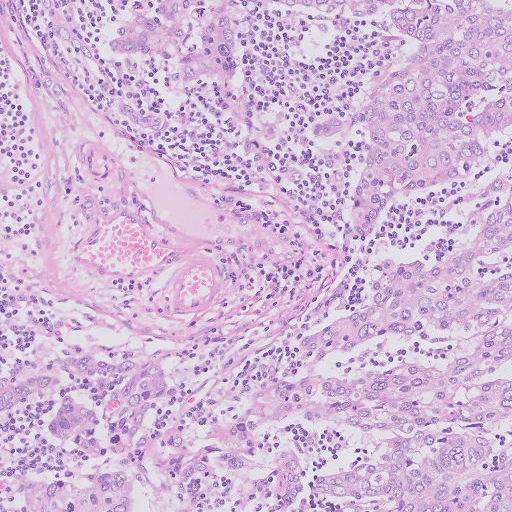
This is a crop of a whole-slide image: an H&E-stained breast-cancer sentinel lymph node section at roughly 10× magnification (the crop spans about 0.51 mm).
One metastatic tumour region; its boundary, reduced to 21 corners and listed clockwise: (511, 0), (511, 511), (0, 511), (18, 475), (52, 447), (38, 405), (0, 419), (0, 356), (13, 348), (92, 337), (244, 364), (268, 356), (344, 283), (327, 165), (306, 156), (264, 170), (220, 151), (188, 109), (105, 68), (88, 50), (107, 6).
Tumour covers about 65% of the frame.